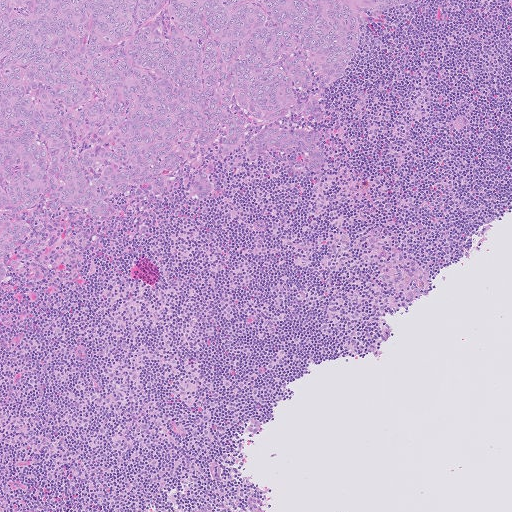
H&E-stained section of a sentinel lymph node (breast cancer), from a whole-slide image, viewed at about 5×: the field is about 1.0 mm across.
Metastatic tumour outline, simplified to 16 points and listed clockwise in crop pixels (x, y): (0, 0), (416, 0), (368, 19), (328, 95), (326, 123), (284, 120), (325, 133), (317, 173), (232, 153), (215, 163), (204, 201), (180, 182), (126, 193), (95, 220), (42, 201), (4, 296).
The annotated tumour makes up about 25% of the crop.